This is a crop of a whole-slide image: an H&E-stained breast-cancer sentinel lymph node section at roughly 2.5× magnification (the crop spans about 2.0 mm).
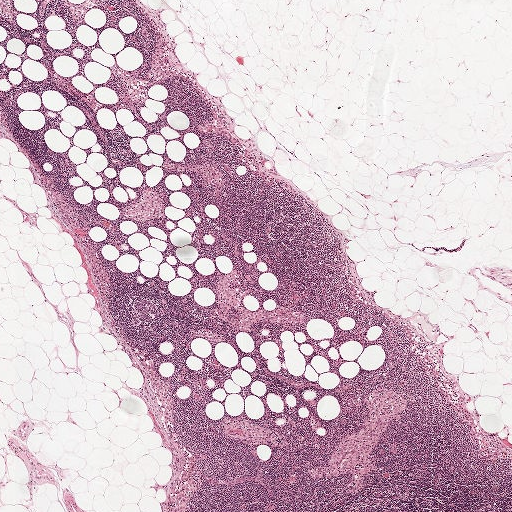
Question: Is there metastatic carcinoma in this field?
Answer: No: no metastatic tumour is outlined anywhere in this field.